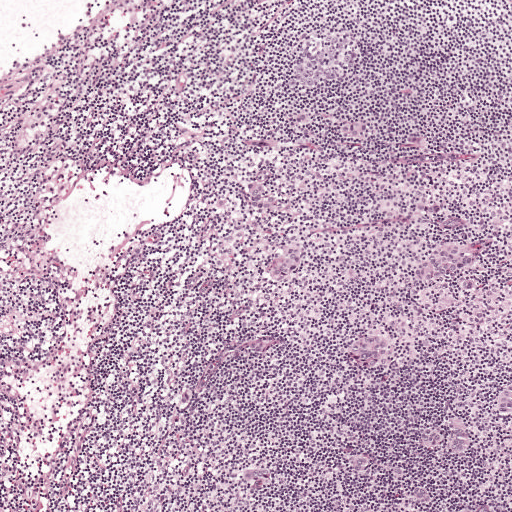
H&E-stained section of a sentinel lymph node (breast cancer), from a whole-slide image, viewed at about 5×: the field is about 1 mm across.
Outlines of the eight largest metastatic tumour regions, each a closed clockwise path in crop pixels (x, y), largest first: region 1: (445, 240), (458, 240), (472, 244), (476, 242), (484, 248), (484, 260), (473, 267), (428, 284), (415, 284), (402, 280), (399, 268), (430, 243); region 2: (262, 168), (274, 172), (275, 189), (287, 200), (297, 197), (297, 210), (286, 216), (274, 217), (258, 216), (248, 207), (243, 194), (244, 183), (249, 173); region 3: (431, 424), (470, 430), (477, 441), (471, 454), (460, 459), (448, 459), (437, 457), (426, 451), (416, 442), (418, 428); region 4: (359, 330), (371, 331), (383, 334), (393, 341), (392, 354), (382, 363), (370, 367), (354, 366), (344, 362), (338, 347), (343, 335); region 5: (292, 239), (304, 244), (309, 258), (301, 268), (287, 278), (273, 281), (261, 273), (262, 261), (271, 250), (280, 242); region 6: (255, 466), (270, 466), (283, 476), (275, 484), (248, 490), (238, 483), (243, 472); region 7: (511, 379), (511, 420), (507, 422), (494, 421), (491, 408), (492, 394), (501, 383); region 8: (349, 120), (361, 121), (367, 139), (357, 142), (342, 141), (330, 133), (336, 122).
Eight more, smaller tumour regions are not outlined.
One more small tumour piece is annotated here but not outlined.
Tumour covers about 5% of the frame.